Question: 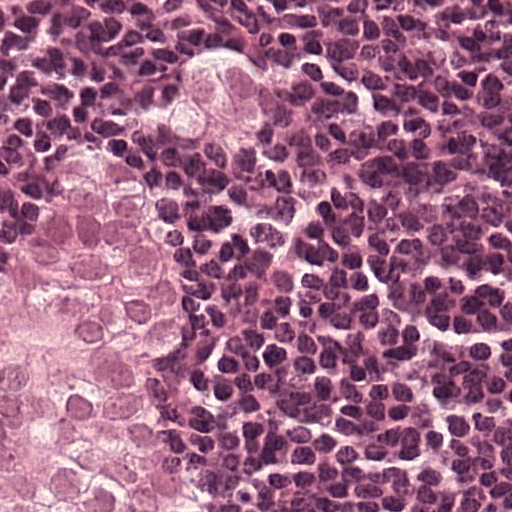
About what magnification does this crop show?

Choices:
 (A) about 2.5×
 (B) about 40×
 (C) about 20×
 (D) about 5×
 (E) about 10×

Answer: (B) about 40×
A 0.12-mm field of an H&E-stained sentinel lymph node from a breast-cancer patient (whole-slide image), shown at about 40×.
Outlines of two tumour regions, largest first (closed clockwise paths, crop pixels): region 1: (97, 145), (145, 157), (168, 186), (188, 250), (188, 318), (165, 375), (165, 416), (211, 511), (0, 511), (0, 248), (40, 220); region 2: (0, 0), (35, 0), (26, 5), (15, 8), (0, 8).
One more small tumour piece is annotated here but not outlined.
About 25% of the image area is annotated as tumour.